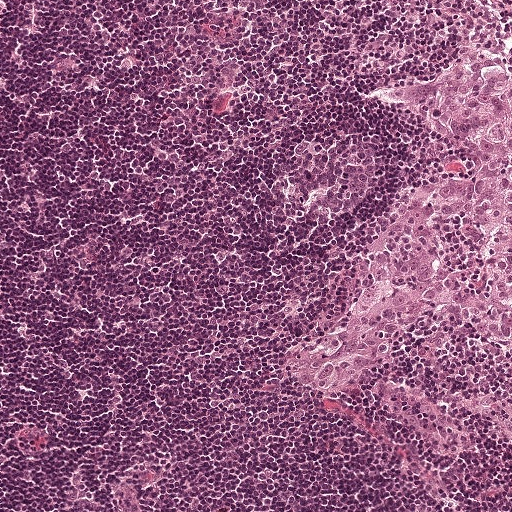
This is a crop of a whole-slide image: an H&E-stained breast-cancer sentinel lymph node section at roughly 10× magnification (the crop spans about 0.5 mm).
Metastatic tumour outline, simplified to 19 points and listed clockwise in crop pixels (x, y): (468, 55), (511, 64), (511, 352), (495, 348), (438, 306), (417, 320), (370, 381), (344, 396), (322, 394), (287, 374), (284, 359), (348, 310), (373, 274), (375, 252), (404, 202), (430, 184), (475, 173), (455, 136), (389, 90).
About 15% of the image area is annotated as tumour.